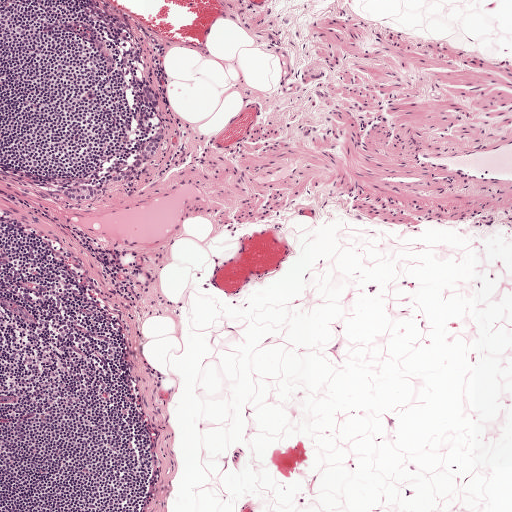
A 1-mm field of an H&E-stained sentinel lymph node from a breast-cancer patient (whole-slide image), shown at about 5×.
Outlines of three tumour regions, largest first (closed clockwise paths, crop pixels): region 1: (160, 130), (163, 138), (160, 146), (151, 158), (134, 174), (127, 178), (120, 180), (112, 180), (113, 176), (124, 171), (130, 166); region 2: (91, 186), (96, 188), (96, 194), (93, 200), (72, 200), (65, 198), (62, 193), (68, 187); region 3: (144, 84), (150, 86), (158, 92), (158, 106), (154, 110), (147, 102), (143, 94).
Under 5% of this field is tumour.